Image:
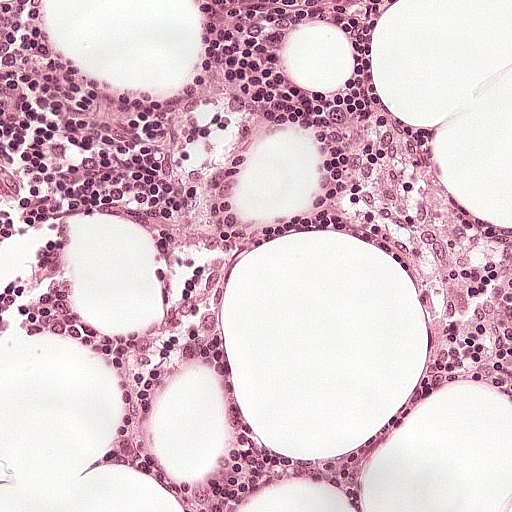
This is a crop of a whole-slide image: an H&E-stained breast-cancer sentinel lymph node section at roughly 20× magnification (the crop spans about 0.25 mm).
Question:
Is there metastatic carcinoma in this field?
Answer:
No, this field holds no outlined metastasis.